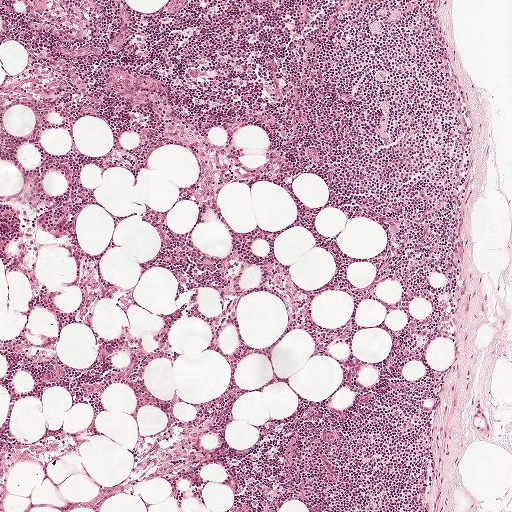
H&E-stained section of a sentinel lymph node (breast cancer), from a whole-slide image, viewed at about 5×: the field is about 1 mm across.
Question: Does this lymph node field contain metastatic tumour?
Answer: No, this field holds no outlined metastasis.